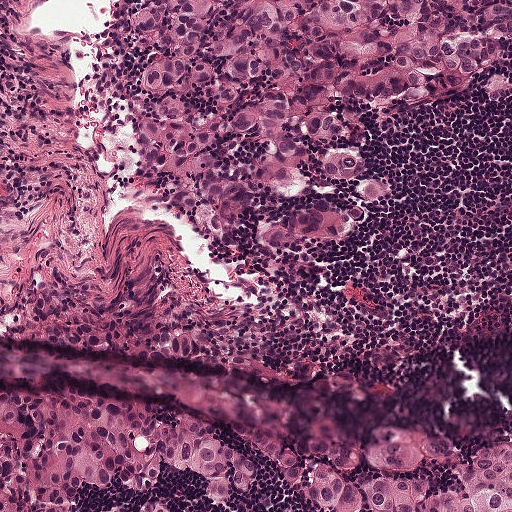
This is a crop of a whole-slide image: an H&E-stained breast-cancer sentinel lymph node section at roughly 10× magnification (the crop spans about 0.5 mm).
Outlines of three tumour regions, largest first (closed clockwise paths, crop pixels): region 1: (511, 0), (511, 111), (429, 94), (370, 118), (364, 142), (391, 201), (340, 251), (179, 228), (154, 204), (142, 167), (126, 1); region 2: (0, 382), (158, 400), (284, 438), (336, 441), (374, 424), (466, 444), (511, 432), (511, 511), (296, 511), (277, 462), (229, 436), (256, 466), (242, 498), (205, 511), (129, 511), (142, 501), (190, 509), (202, 492), (196, 472), (157, 465), (157, 490), (78, 484), (61, 511), (0, 511); region 3: (72, 276), (132, 306), (187, 307), (230, 320), (250, 340), (260, 370), (252, 371), (218, 369), (111, 353), (78, 343), (56, 343), (40, 338), (14, 320), (48, 280).
The annotated tumour makes up about 50% of the crop.